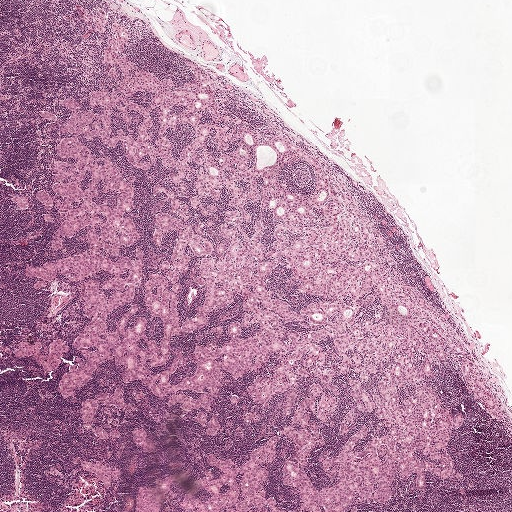
Lymph node section stained with H&E, from a whole-slide image of a breast-cancer sentinel node. Magnification about 2.5×, about 2.0 mm across the frame.
Outlines of the eight largest metastatic tumour regions, each a closed clockwise path in crop pixels (x, y), largest first: region 1: (115, 22), (342, 181), (504, 419), (436, 359), (464, 481), (307, 511), (279, 472), (313, 376), (260, 405), (268, 353), (186, 411), (208, 390), (112, 359), (71, 403), (80, 288), (113, 278), (56, 273), (32, 289), (88, 247), (36, 198), (69, 137), (135, 194), (107, 329), (138, 303), (160, 342), (176, 171), (61, 132), (116, 88); region 2: (279, 433), (283, 441), (273, 460), (264, 467), (269, 478), (267, 496), (285, 511), (185, 511), (178, 506), (193, 481), (202, 477), (203, 471), (210, 470), (216, 480), (221, 477), (218, 469), (208, 466), (207, 455), (223, 462), (230, 460), (239, 467), (252, 449); region 3: (182, 470), (187, 471), (189, 475), (188, 479), (170, 486), (176, 497), (162, 502), (158, 511), (133, 511), (138, 486), (142, 484), (154, 486), (155, 480), (165, 473), (174, 474); region 4: (61, 338), (67, 343), (67, 350), (66, 353), (62, 352), (57, 368), (48, 371), (43, 369), (32, 356), (23, 358), (17, 356), (13, 352), (21, 341), (33, 343), (35, 341), (41, 345), (41, 348), (38, 351), (42, 354), (48, 352), (51, 341); region 5: (114, 390), (119, 390), (123, 405), (105, 414), (101, 404), (96, 404), (94, 420), (86, 423), (83, 422), (79, 412), (82, 400), (92, 398), (98, 393), (110, 394); region 6: (81, 459), (93, 464), (98, 461), (110, 470), (118, 469), (118, 478), (110, 480), (109, 487), (104, 488), (94, 474), (85, 471), (80, 467), (79, 461); region 7: (139, 428), (143, 431), (146, 434), (145, 438), (155, 444), (155, 451), (150, 453), (134, 444), (131, 436), (132, 430); region 8: (80, 8), (83, 8), (89, 12), (93, 18), (95, 17), (97, 9), (100, 9), (102, 10), (106, 20), (106, 23), (103, 32), (99, 32), (93, 29), (92, 26), (80, 11).
Region 1 encloses 18 non-tumour holes totalling about 15% of its area.
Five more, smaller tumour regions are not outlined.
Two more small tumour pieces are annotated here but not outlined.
The annotated tumour makes up about 40% of the crop.